Image:
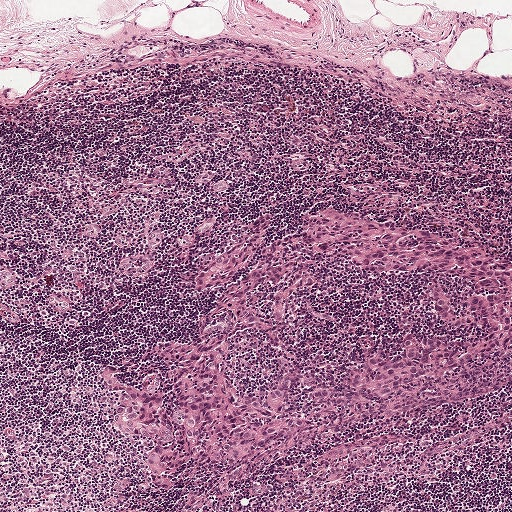
This is a crop of a whole-slide image: an H&E-stained breast-cancer sentinel lymph node section at roughly 5× magnification (the crop spans about 1 mm).
Question:
Is any metastatic breast cancer visible in this crop?
Answer:
Yes.
The outlined metastatic tumour's edge, as a closed clockwise path of 21 points: (323, 195), (462, 238), (511, 260), (511, 344), (256, 455), (191, 465), (159, 492), (138, 460), (146, 442), (108, 426), (110, 395), (94, 373), (107, 366), (132, 386), (148, 346), (192, 336), (209, 296), (191, 280), (264, 215), (266, 241), (286, 236).
Tumour covers about 25% of the frame.